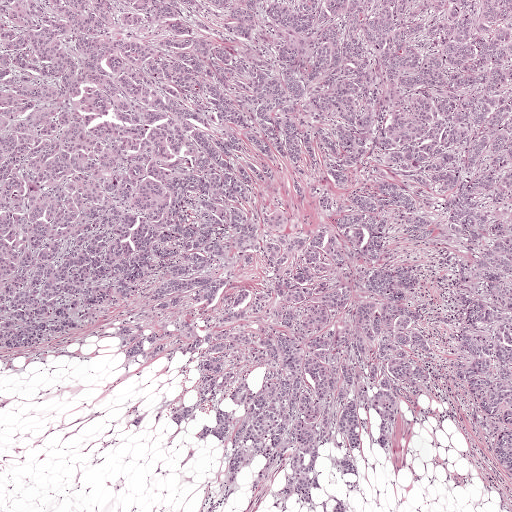
H&E-stained section of a sentinel lymph node (breast cancer), from a whole-slide image, viewed at about 2.5×: the field is about 2.0 mm across.
One metastatic tumour region; its boundary, reduced to 23 corners and listed clockwise: (0, 0), (511, 0), (511, 480), (433, 359), (357, 492), (320, 447), (322, 511), (274, 497), (295, 446), (253, 494), (266, 457), (228, 489), (196, 440), (266, 364), (178, 426), (136, 428), (145, 413), (200, 399), (209, 344), (97, 335), (183, 325), (150, 299), (7, 352).
The annotated tumour makes up about 80% of the crop.